A 0.46-mm field of an H&E-stained sentinel lymph node from a breast-cancer patient (whole-slide image), shown at about 10×.
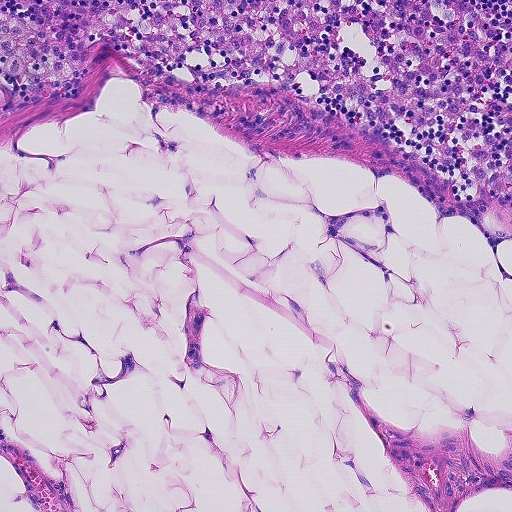
Question: Does this lymph node field contain metastatic tumour?
Answer: No, this field holds no outlined metastasis.